A 0.12-mm field of an H&E-stained sentinel lymph node from a breast-cancer patient (whole-slide image), shown at about 40×.
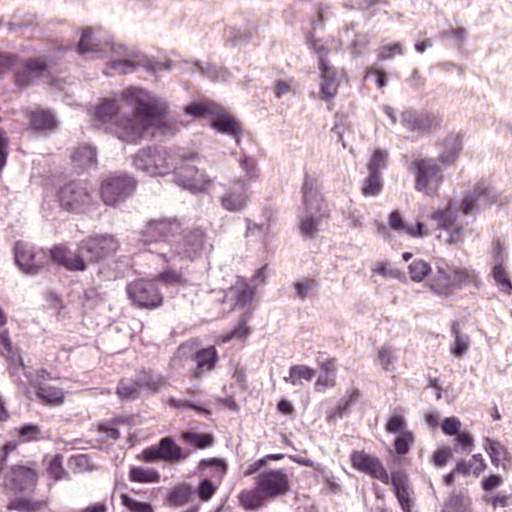
Boundaries of two metastatic tumour regions, simplified and listed clockwise, largest first: region 1: (61, 36), (156, 56), (215, 83), (227, 106), (272, 131), (294, 170), (294, 220), (270, 304), (161, 370), (99, 371), (63, 356), (0, 288), (0, 54); region 2: (174, 406), (231, 409), (252, 431), (265, 474), (331, 454), (345, 477), (346, 509), (0, 511), (0, 466), (42, 443), (72, 436), (102, 452), (118, 452), (138, 445), (149, 424).
The annotated tumour makes up about 40% of the crop.